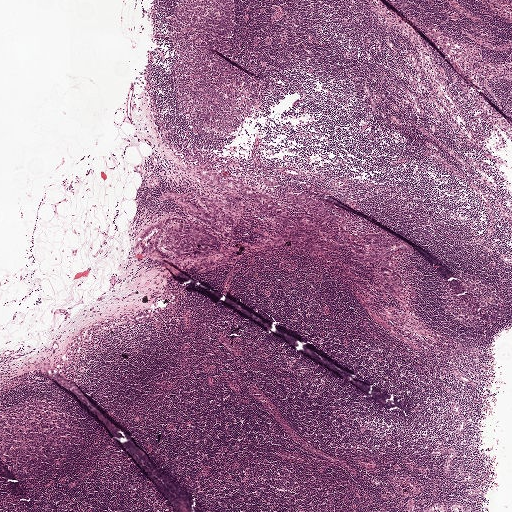
H&E-stained section of a sentinel lymph node (breast cancer), from a whole-slide image, viewed at about 2.5×: the field is about 2.0 mm across.
Outlines of six tumour regions, largest first (closed clockwise paths, crop pixels): region 1: (174, 216), (187, 221), (215, 236), (220, 243), (219, 251), (200, 259), (183, 259), (164, 265), (142, 257), (136, 240), (146, 227), (163, 218); region 2: (308, 217), (325, 226), (346, 231), (355, 236), (373, 233), (392, 236), (407, 244), (413, 254), (397, 255), (393, 261), (393, 265), (402, 272), (409, 293), (400, 297), (390, 294), (384, 288), (380, 278), (380, 265), (359, 263), (347, 247), (305, 232), (296, 223), (296, 218); region 3: (188, 190), (198, 196), (216, 196), (223, 202), (224, 195), (234, 195), (239, 198), (242, 213), (238, 225), (228, 230), (230, 234), (228, 237), (223, 237), (206, 225), (185, 214), (172, 202), (158, 199), (159, 194), (165, 191); region 4: (200, 165), (244, 184), (260, 188), (278, 204), (284, 211), (283, 214), (275, 215), (261, 209), (239, 193), (219, 188), (196, 174), (196, 169); region 5: (303, 192), (342, 208), (348, 215), (347, 225), (342, 226), (328, 224), (307, 215), (289, 204), (286, 196), (287, 193); region 6: (265, 177), (269, 179), (270, 181), (272, 180), (275, 181), (278, 181), (278, 185), (270, 187), (268, 187), (264, 185), (262, 183), (262, 179).
About 5% of this field is tumour.